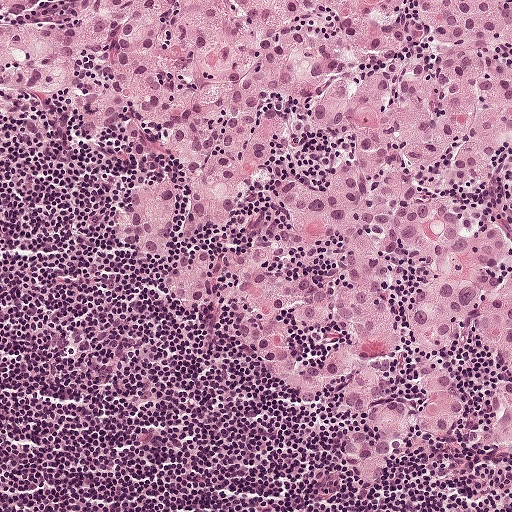
H&E-stained section of a sentinel lymph node (breast cancer), from a whole-slide image, viewed at about 10×: the field is about 0.5 mm across.
Metastatic tumour is annotated in this field.
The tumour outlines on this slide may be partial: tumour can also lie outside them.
Outlines of two tumour regions, largest first (closed clockwise paths, crop pixels): region 1: (0, 0), (511, 0), (511, 371), (470, 328), (444, 355), (458, 426), (415, 432), (364, 482), (345, 377), (297, 403), (220, 298), (168, 294), (197, 240), (154, 258), (118, 241), (122, 200), (173, 181), (171, 146), (73, 136), (52, 91), (7, 93); region 2: (511, 377), (511, 453), (508, 453), (488, 442), (467, 443), (484, 426), (494, 409), (490, 393).
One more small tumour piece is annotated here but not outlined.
About 60% of the image area is annotated as tumour.